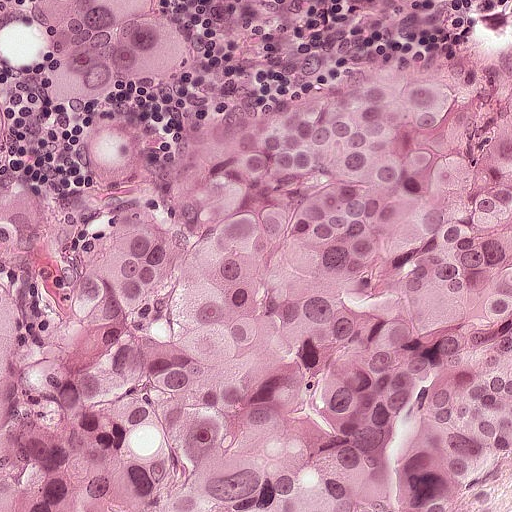
H&E-stained section of a sentinel lymph node (breast cancer), from a whole-slide image, viewed at about 20×: the field is about 0.25 mm across.
This field holds annotated metastatic tumour.
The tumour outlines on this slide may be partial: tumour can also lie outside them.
Boundaries of two metastatic tumour regions, simplified and listed clockwise, largest first: region 1: (368, 51), (511, 55), (511, 483), (470, 511), (0, 511), (4, 90), (22, 155), (10, 197), (68, 196), (120, 190), (220, 111), (288, 96); region 2: (159, 0), (200, 55), (197, 84), (184, 91), (134, 96), (112, 108), (64, 102), (49, 41), (34, 22), (27, 1).
The annotated tumour makes up about 85% of the crop.